Lymph node section stained with H&E, from a whole-slide image of a breast-cancer sentinel node. Magnification about 5×, about 1 mm across the frame.
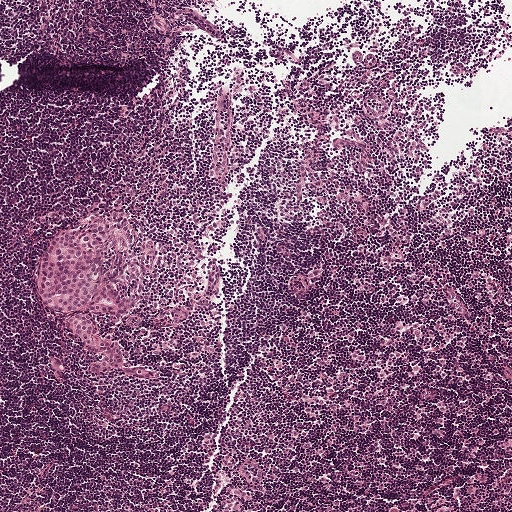
This field holds annotated metastatic tumour.
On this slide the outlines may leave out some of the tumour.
Metastatic tumour outline, simplified to 24 points and listed clockwise in crop pixels (x, y): (122, 221), (157, 240), (159, 264), (127, 322), (109, 326), (96, 316), (92, 319), (101, 338), (118, 347), (127, 364), (159, 371), (163, 382), (139, 381), (124, 371), (113, 377), (92, 375), (90, 365), (101, 357), (71, 339), (66, 320), (37, 299), (40, 262), (54, 237), (66, 229).
The annotated tumour makes up about 5% of the crop.